Image:
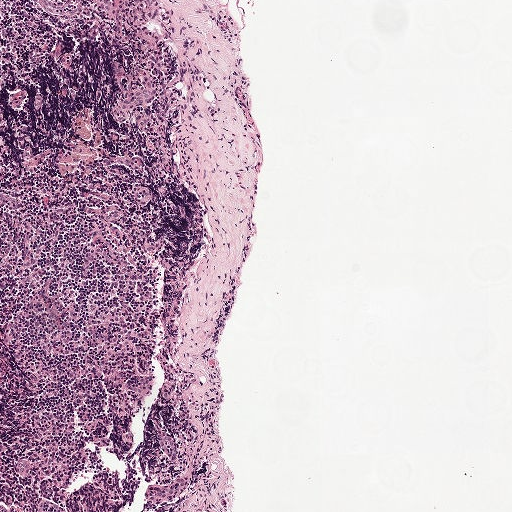
H&E-stained section of a sentinel lymph node (breast cancer), from a whole-slide image, viewed at about 5×: the field is about 1 mm across.
Question:
Does this lymph node field contain metastatic tumour?
Answer:
No: no metastatic tumour is outlined anywhere in this field.